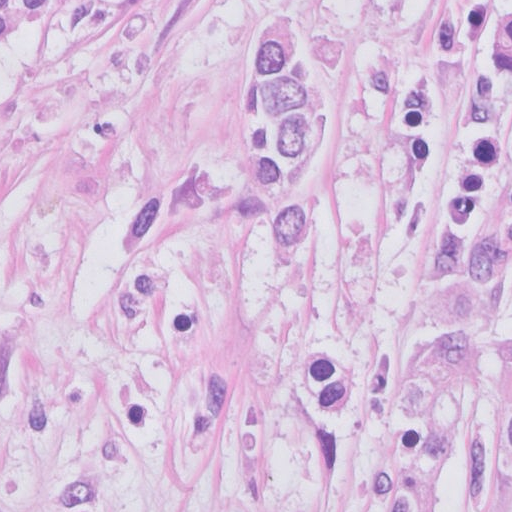
H&E-stained section of a sentinel lymph node (breast cancer), from a whole-slide image, viewed at about 40×: the field is about 0.13 mm across.
Question: Where is the metastatic tumour in this field?
Answer: Outlines of three tumour regions, largest first (closed clockwise paths, crop pixels): region 1: (260, 0), (330, 0), (360, 78), (360, 151), (337, 239), (273, 272), (241, 208), (228, 133), (234, 53); region 2: (511, 311), (511, 459), (507, 462), (404, 386), (427, 333), (510, 315); region 3: (0, 0), (79, 0), (69, 19), (0, 104).
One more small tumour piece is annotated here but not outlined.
About 15% of this field is tumour.